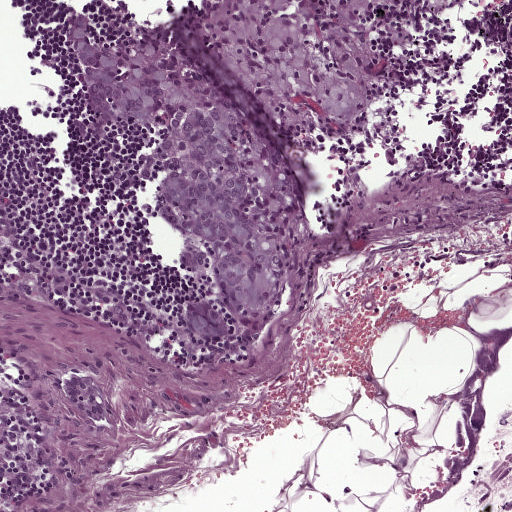
Lymph node section stained with H&E, from a whole-slide image of a breast-cancer sentinel node. Magnification about 10×, about 0.5 mm across the frame.
Outlines of three tumour regions, largest first (closed clockwise paths, crop pixels): region 1: (397, 0), (374, 121), (352, 132), (320, 125), (293, 287), (269, 331), (248, 334), (220, 308), (209, 278), (184, 274), (168, 226), (149, 218), (152, 129), (83, 109), (65, 20), (80, 6), (109, 42), (127, 20), (179, 5); region 2: (88, 372), (111, 383), (119, 406), (115, 428), (92, 429), (76, 414), (63, 395), (66, 373); region 3: (198, 299), (212, 306), (225, 324), (223, 337), (206, 338), (188, 332), (184, 319), (185, 305).
The annotated tumour makes up about 25% of the crop.